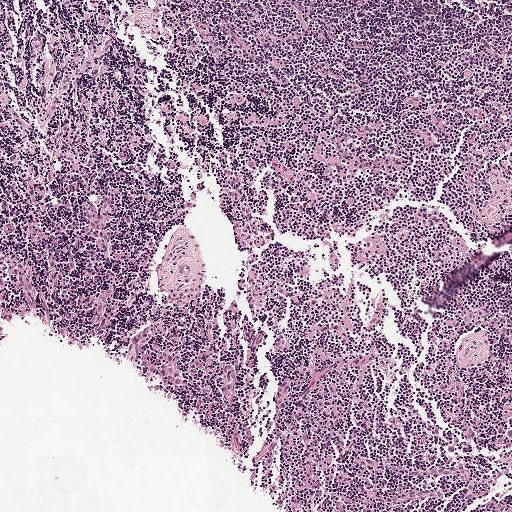
This is a crop of a whole-slide image: an H&E-stained breast-cancer sentinel lymph node section at roughly 5× magnification (the crop spans about 1 mm).
Question: Is any metastatic breast cancer visible in this crop?
Answer: No, this field holds no outlined metastasis.